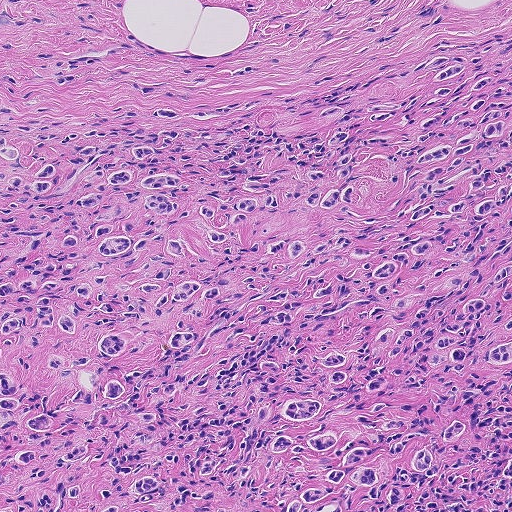
This is a crop of a whole-slide image: an H&E-stained breast-cancer sentinel lymph node section at roughly 10× magnification (the crop spans about 0.46 mm).
The outlined metastatic tumour's edge, as a closed clockwise path of 6 points: (511, 23), (511, 511), (0, 511), (0, 106), (88, 126), (320, 85).
Tumour covers about 85% of the frame.